A 0.46-mm field of an H&E-stained sentinel lymph node from a breast-cancer patient (whole-slide image), shown at about 10×.
Image:
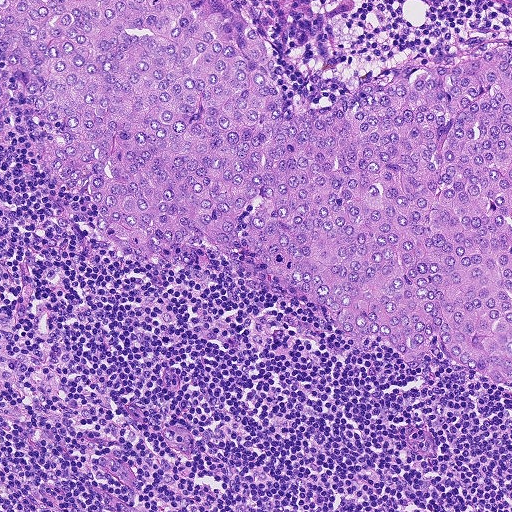
Question:
Does this lymph node field contain metastatic tumour?
Answer:
Yes.
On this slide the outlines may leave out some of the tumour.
The outlined metastatic tumour's edge, as a closed clockwise path of 22 points: (0, 0), (511, 0), (511, 380), (493, 381), (433, 341), (408, 368), (380, 340), (342, 328), (330, 305), (249, 257), (244, 219), (261, 198), (238, 216), (232, 254), (183, 242), (153, 264), (140, 260), (106, 238), (88, 194), (41, 171), (42, 116), (1, 54).
The annotated tumour makes up about 55% of the crop.